Image:
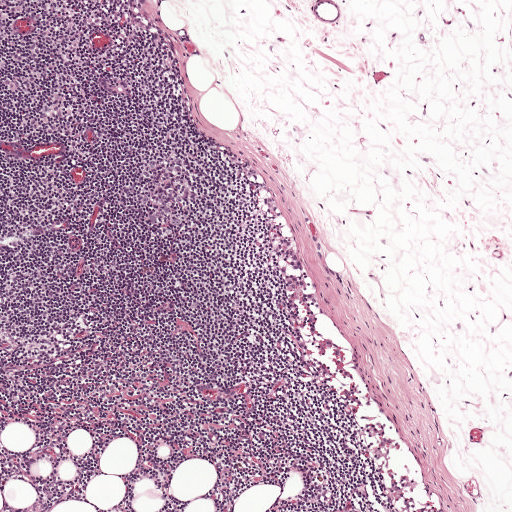
H&E-stained section of a sentinel lymph node (breast cancer), from a whole-slide image, viewed at about 5×: the field is about 1 mm across.
Question:
Outline the metastatic carcinoma in this image, as closed paths of (x, y) pixel coordinates.
Answer:
Metastatic tumour outline, simplified to 10 points and listed clockwise in crop pixels (x, y): (100, 76), (114, 76), (123, 79), (133, 85), (135, 94), (134, 100), (129, 100), (115, 98), (97, 83), (97, 78).
The annotated tumour makes up under 5% of the crop.